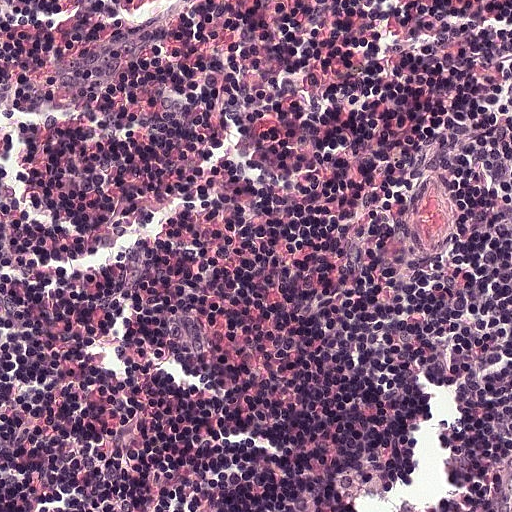
A 0.25-mm field of an H&E-stained sentinel lymph node from a breast-cancer patient (whole-slide image), shown at about 20×.
Question: Does this lymph node field contain metastatic tumour?
Answer: No: no metastatic tumour is outlined anywhere in this field.